Question: 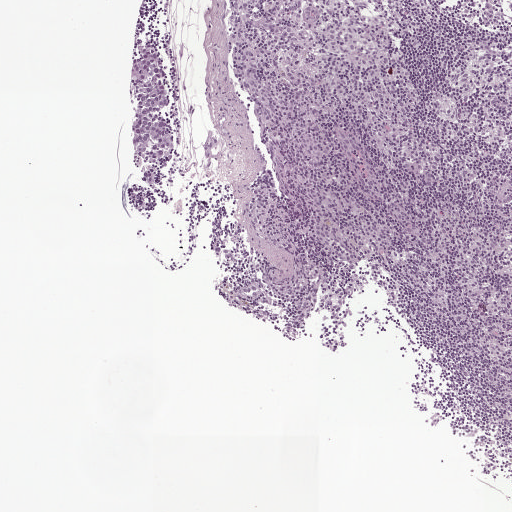
A 1-mm field of an H&E-stained sentinel lymph node from a breast-cancer patient (whole-slide image), shown at about 5×.
What fraction of the image area is metastatic tumour?

Choices:
 (A) about 50% or more
 (B) about 10% to 20%
 (C) none: no tumour is outlined
 (D) about 5% or less
 (E) about 25% to 45%

Answer: (D) about 5% or less
Under 5% of the field is tumour.
Metastatic tumour outline, simplified to 19 points and listed clockwise in crop pixels (x, y): (146, 41), (156, 46), (163, 58), (166, 82), (170, 91), (169, 102), (160, 108), (171, 139), (171, 150), (157, 168), (156, 179), (148, 186), (134, 154), (129, 130), (134, 107), (128, 74), (129, 63), (139, 57), (137, 47).